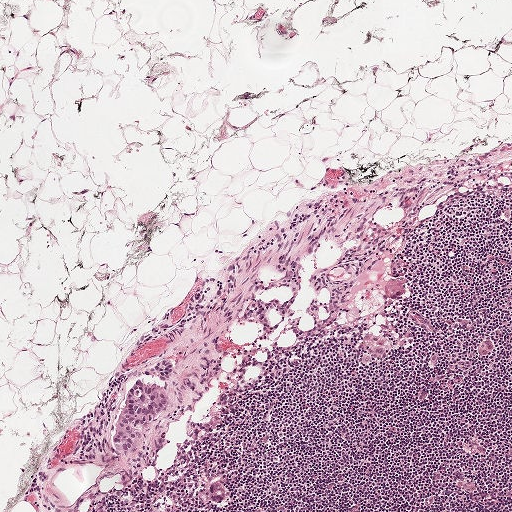
H&E-stained section of a sentinel lymph node (breast cancer), from a whole-slide image, viewed at about 5×: the field is about 1 mm across.
Metastatic tumour outline, simplified to 14 points and listed clockwise in crop pixels (x, y): (171, 356), (175, 358), (172, 380), (174, 399), (169, 411), (149, 428), (139, 448), (131, 449), (129, 453), (115, 452), (113, 444), (117, 419), (133, 377), (159, 360).
Under 5% of the image area is annotated as tumour.